Question: 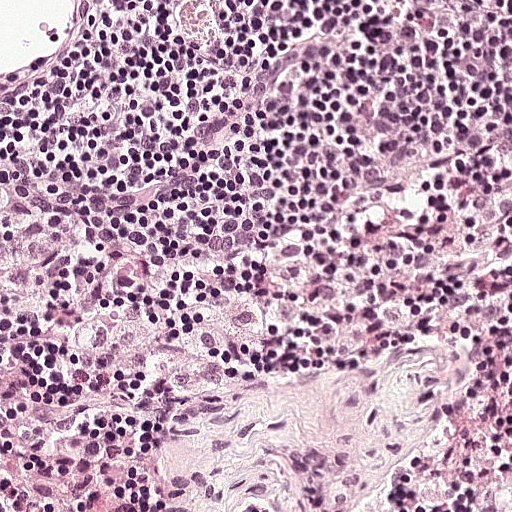
About what magnification does this crop show?

Choices:
 (A) about 20×
 (B) about 10×
 (C) about 5×
 (D) about 2.5×
 (E) about 40×

Answer: (A) about 20×
This is a crop of a whole-slide image: an H&E-stained breast-cancer sentinel lymph node section at roughly 20× magnification (the crop spans about 0.25 mm).